Lymph node section stained with H&E, from a whole-slide image of a breast-cancer sentinel node. Magnification about 2.5×, about 2.0 mm across the frame.
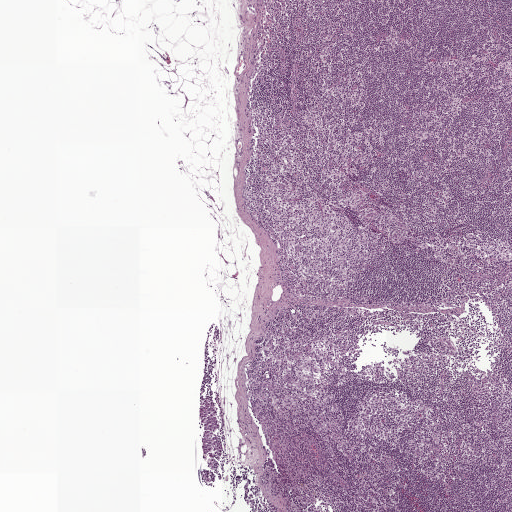
Tumour region outline (a closed clockwise path, crop pixels): (209, 395), (216, 403), (218, 409), (220, 427), (216, 434), (223, 444), (223, 451), (214, 460), (215, 469), (207, 468), (208, 457), (200, 450), (200, 439), (202, 432), (199, 401), (203, 396).
Tumour covers under 5% of the frame.